This is a crop of a whole-slide image: an H&E-stained breast-cancer sentinel lymph node section at roughly 40× magnification (the crop spans about 0.12 mm).
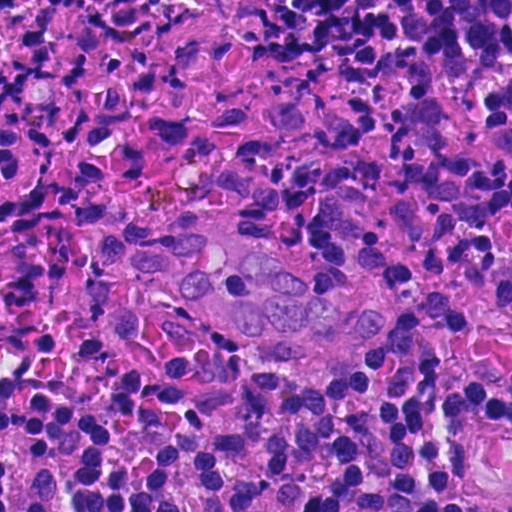
One metastatic tumour region; its boundary, reduced to 16 corners and listed clockwise: (114, 220), (207, 223), (293, 261), (309, 287), (337, 301), (357, 278), (386, 284), (392, 315), (380, 344), (323, 365), (291, 363), (233, 341), (179, 301), (112, 286), (89, 262), (85, 232).
The annotated tumour makes up about 10% of the crop.